H&E-stained section of a sentinel lymph node (breast cancer), from a whole-slide image, viewed at about 10×: the field is about 0.46 mm across.
Image:
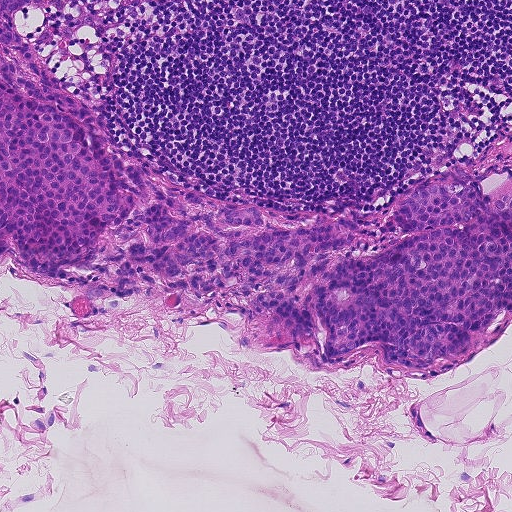
Question:
Does this lymph node field contain metastatic tumour?
Answer:
Yes.
Tumour region outline (a closed clockwise path, crop pixels): (0, 0), (33, 0), (12, 14), (18, 33), (116, 143), (223, 200), (345, 220), (416, 184), (510, 168), (505, 335), (434, 376), (396, 370), (376, 342), (322, 362), (255, 307), (218, 293), (96, 296), (37, 280), (18, 274), (12, 254), (0, 266).
About 30% of this field is tumour.